Lymph node section stained with H&E, from a whole-slide image of a breast-cancer sentinel node. Magnification about 10×, about 0.46 mm across the frame.
Question: 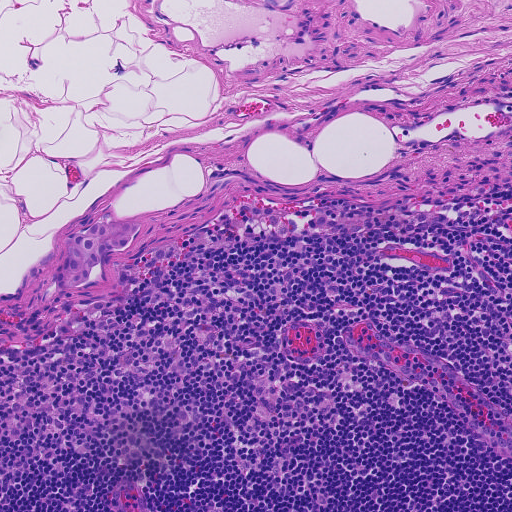
What fraction of the image area is metastatic tumour?

Choices:
 (A) about 10% to 20%
 (B) about 5% or less
 (C) about 25% to 45%
 (D) none: no tumour is outlined
 (E) about 50% or more

Answer: (B) about 5% or less
Under 5% of the field is tumour.
Tumour region outline (a closed clockwise path, crop pixels): (117, 218), (143, 222), (140, 232), (134, 236), (130, 246), (122, 251), (114, 251), (106, 257), (87, 282), (64, 290), (54, 288), (50, 283), (50, 273), (62, 248), (62, 234), (90, 228), (96, 222).